This is a crop of a whole-slide image: an H&E-stained breast-cancer sentinel lymph node section at roughly 20× magnification (the crop spans about 0.25 mm).
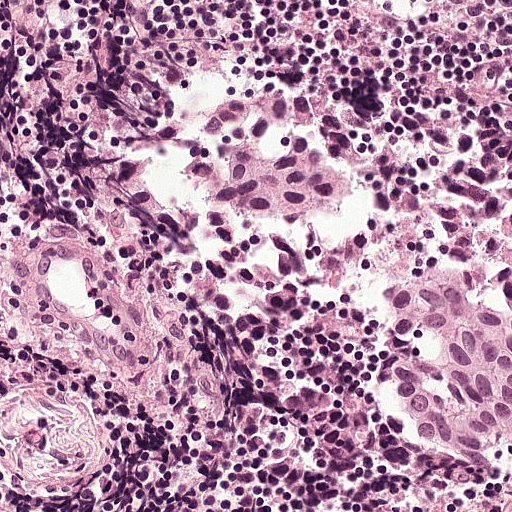
Question: Where is the metastatic tumour in this field?
Answer: Tumour region outline (a closed clockwise path, crop pixels): (229, 88), (362, 92), (442, 144), (511, 159), (511, 470), (476, 474), (400, 426), (386, 384), (390, 336), (368, 302), (248, 275), (221, 252), (176, 153), (202, 104).
Tumour covers about 30% of the frame.